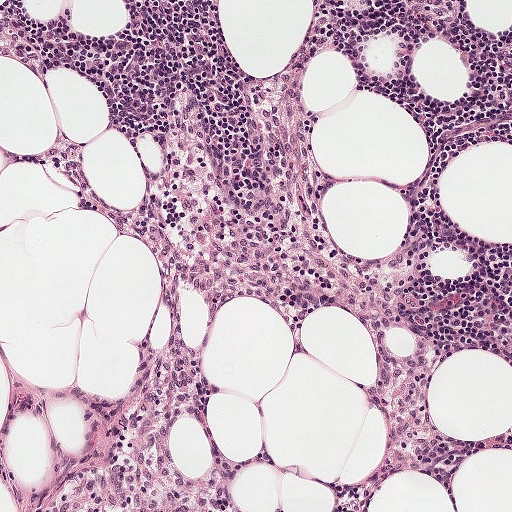
H&E-stained section of a sentinel lymph node (breast cancer), from a whole-slide image, viewed at about 10×: the field is about 0.5 mm across.
Question: Does this lymph node field contain metastatic tumour?
Answer: No: no metastatic tumour is outlined anywhere in this field.